Question: 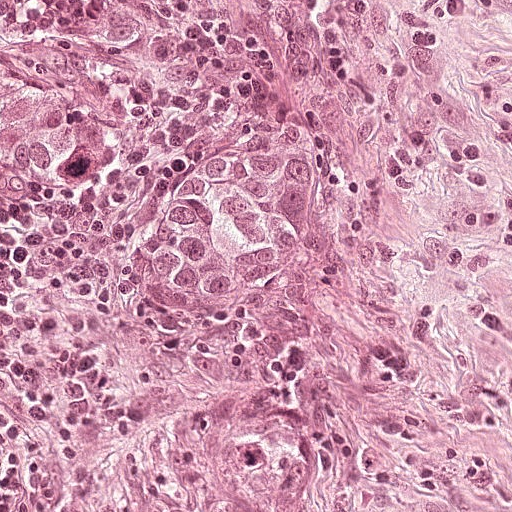
Lymph node section stained with H&E, from a whole-slide image of a breast-cancer sentinel node. Magnification about 20×, about 0.25 mm across the frame.
About how much of this crop is taken up by metastatic carcinoma?

Choices:
 (A) about 25% to 45%
 (B) about 10% to 20%
 (C) about 5% or less
 (D) about 50% or more
 (E) none: no tumour is outlined

Answer: (D) about 50% or more
About 80% of the field is tumour.
The outlined metastatic tumour's edge, as a closed clockwise path of 6 points: (0, 0), (421, 0), (396, 216), (405, 453), (396, 507), (0, 511).